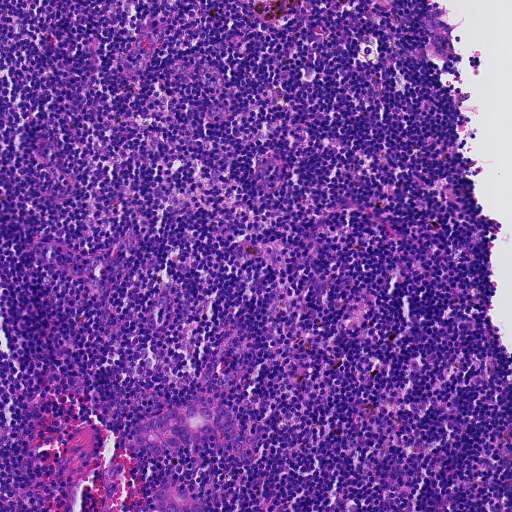
Lymph node section stained with H&E, from a whole-slide image of a breast-cancer sentinel node. Magnification about 10×, about 0.46 mm across the frame.
Two metastatic tumour regions, each outlined as a closed clockwise path in crop pixels (x, y), largest first: region 1: (196, 396), (208, 396), (233, 414), (239, 435), (250, 454), (242, 460), (221, 449), (214, 440), (201, 439), (162, 455), (151, 456), (140, 452), (132, 443), (131, 433), (136, 423), (164, 408), (179, 408), (189, 404); region 2: (171, 486), (182, 487), (200, 500), (205, 510), (204, 511), (165, 511), (150, 499), (152, 494), (160, 488).
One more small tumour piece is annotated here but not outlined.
Tumour covers under 5% of the frame.